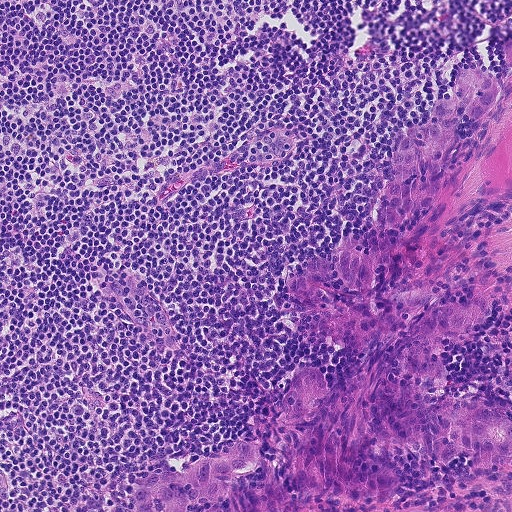
Lymph node section stained with H&E, from a whole-slide image of a breast-cancer sentinel node. Magnification about 10×, about 0.46 mm across the frame.
Question: Outline the metastatic carcinoma in this image, as closed paths of (x, y) pixel coordinates.
Answer: Outlines of two tumour regions, largest first (closed clockwise paths, crop pixels): region 1: (458, 73), (494, 76), (500, 149), (444, 231), (466, 257), (394, 298), (403, 334), (486, 287), (488, 313), (403, 390), (498, 413), (511, 453), (434, 458), (379, 436), (366, 453), (399, 479), (392, 497), (273, 478), (289, 499), (273, 511), (138, 511), (142, 478), (300, 429), (277, 418), (305, 364), (333, 390), (354, 371), (376, 338), (326, 339), (334, 310), (285, 280), (320, 256), (330, 291), (360, 294), (334, 252), (389, 242), (431, 205), (369, 224), (398, 136); region 2: (511, 38), (511, 67), (506, 64), (502, 57), (502, 49), (506, 42).
About 20% of the image area is annotated as tumour.